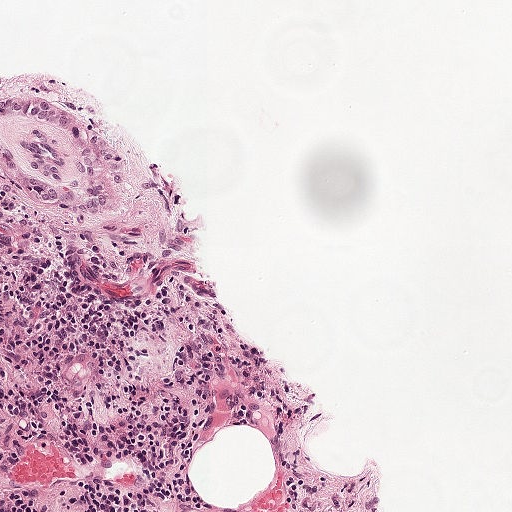
This is a crop of a whole-slide image: an H&E-stained breast-cancer sentinel lymph node section at roughly 10× magnification (the crop spans about 0.5 mm).
Tumour region outline (a closed clockwise path, crop pixels): (0, 108), (112, 146), (161, 176), (208, 231), (207, 272), (192, 299), (147, 299), (106, 290), (28, 268), (2, 252).
Tumour covers about 10% of the frame.